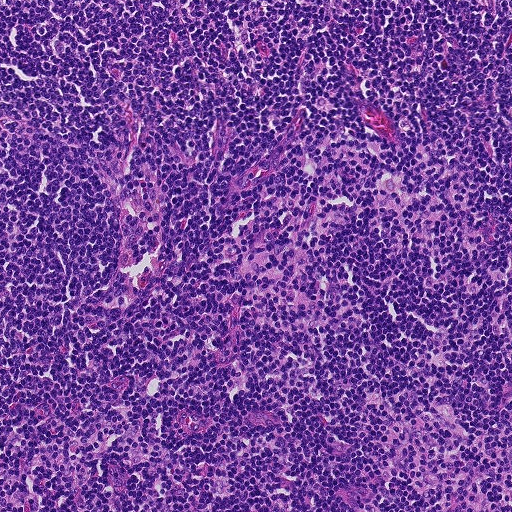
A 0.46-mm field of an H&E-stained sentinel lymph node from a breast-cancer patient (whole-slide image), shown at about 10×.
Question: Does this lymph node field contain metastatic tumour?
Answer: No, this field holds no outlined metastasis.